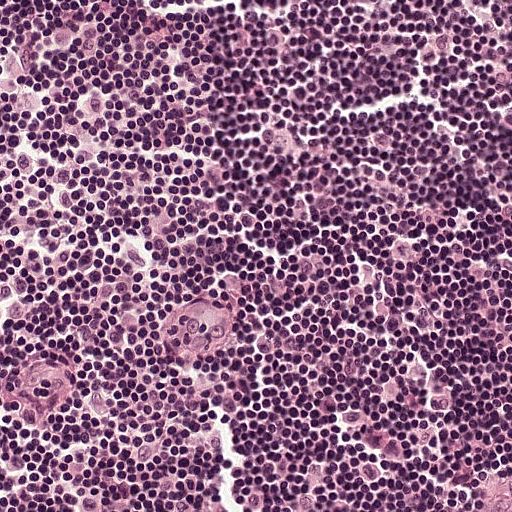
This is a crop of a whole-slide image: an H&E-stained breast-cancer sentinel lymph node section at roughly 20× magnification (the crop spans about 0.25 mm).
Question: Is any metastatic breast cancer visible in this crop?
Answer: No: no metastatic tumour is outlined anywhere in this field.